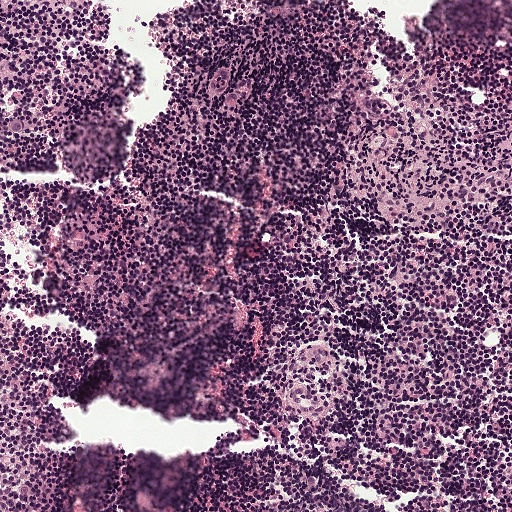
H&E-stained section of a sentinel lymph node (breast cancer), from a whole-slide image, viewed at about 10×: the field is about 0.5 mm across.
Question: Is any metastatic breast cancer visible in this crop?
Answer: No: no metastatic tumour is outlined anywhere in this field.

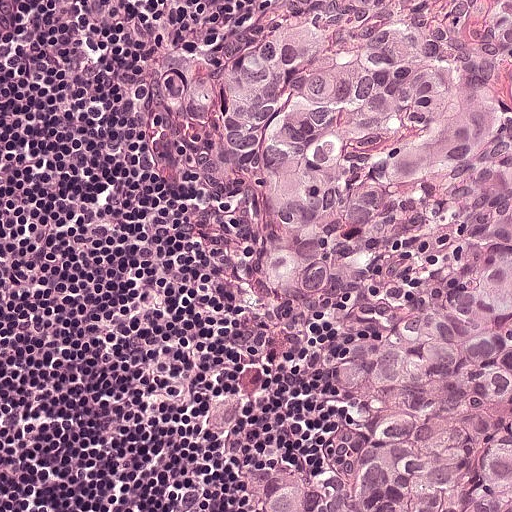
H&E-stained section of a sentinel lymph node (breast cancer), from a whole-slide image, viewed at about 20×: the field is about 0.25 mm across.
Question: Is any metastatic breast cancer visible in this crop?
Answer: Yes.
Metastatic tumour outline, simplified to 20 points and listed clockwise in crop pixels (x, y): (296, 0), (511, 0), (511, 511), (268, 511), (286, 476), (314, 455), (342, 360), (428, 311), (473, 240), (467, 214), (444, 198), (406, 247), (332, 294), (273, 288), (256, 200), (203, 172), (202, 148), (167, 128), (145, 70), (258, 32).
About 45% of this field is tumour.

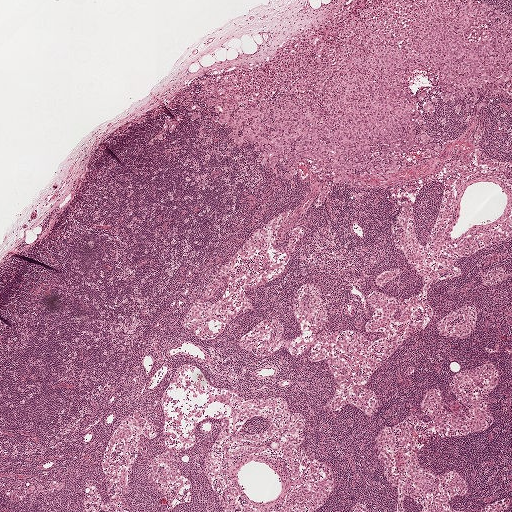
This is a crop of a whole-slide image: an H&E-stained breast-cancer sentinel lymph node section at roughly 2.5× magnification (the crop spans about 2.0 mm).
Question: Is any metastatic breast cancer visible in this crop?
Answer: Yes.
Boundaries of two metastatic tumour regions, simplified and listed clockwise, largest first: region 1: (348, 0), (483, 0), (511, 18), (511, 81), (484, 85), (465, 124), (462, 101), (456, 114), (423, 69), (410, 73), (425, 133), (440, 150), (389, 174), (336, 183), (303, 160), (288, 180), (279, 166), (258, 165), (212, 119), (188, 118), (189, 80), (258, 66), (290, 32); region 2: (433, 97), (436, 98), (437, 104), (436, 111), (433, 112), (430, 113), (426, 112), (424, 109), (422, 103), (424, 101).
Tumour covers about 15% of the frame.

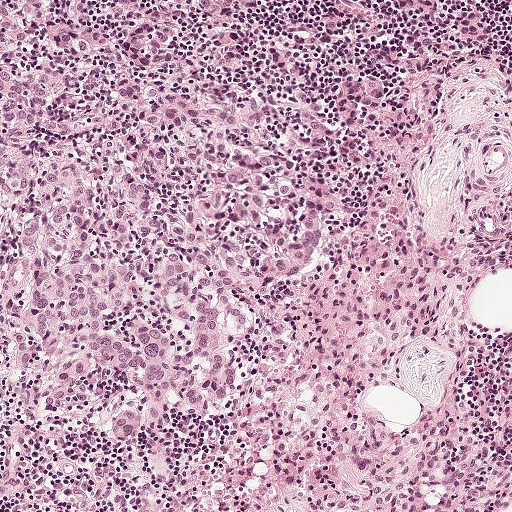
A 0.5-mm field of an H&E-stained sentinel lymph node from a breast-cancer patient (whole-slide image), shown at about 10×.
Question: Is any metastatic breast cancer visible in this crop?
Answer: Yes.
Metastatic tumour outline, simplified to 19 points and listed clockwise in crop pixels (x, y): (0, 0), (256, 0), (246, 66), (280, 113), (276, 147), (303, 160), (308, 209), (326, 184), (330, 233), (308, 270), (260, 282), (230, 402), (200, 410), (188, 384), (162, 435), (116, 445), (88, 426), (40, 418), (1, 351).
About 45% of the image area is annotated as tumour.